A 1-mm field of an H&E-stained sentinel lymph node from a breast-cancer patient (whole-slide image), shown at about 5×.
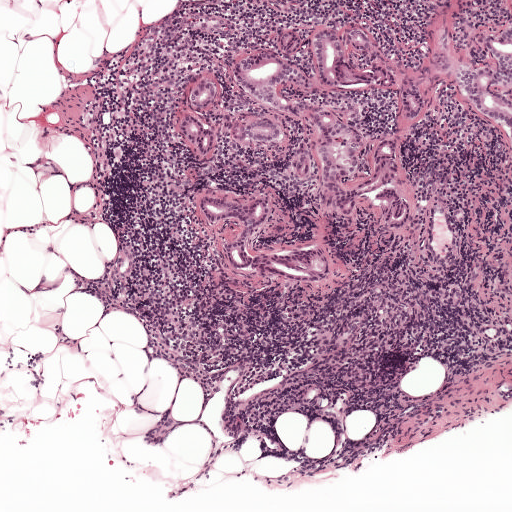
One metastatic tumour region; its boundary, reduced to 23 corners and listed clockwise: (511, 0), (511, 155), (446, 87), (409, 130), (396, 157), (406, 191), (444, 198), (460, 231), (446, 271), (424, 274), (360, 201), (352, 222), (321, 222), (349, 276), (330, 300), (240, 286), (182, 177), (176, 118), (193, 93), (321, 19), (351, 22), (418, 68), (449, 2).
The annotated tumour makes up about 25% of the crop.